Image:
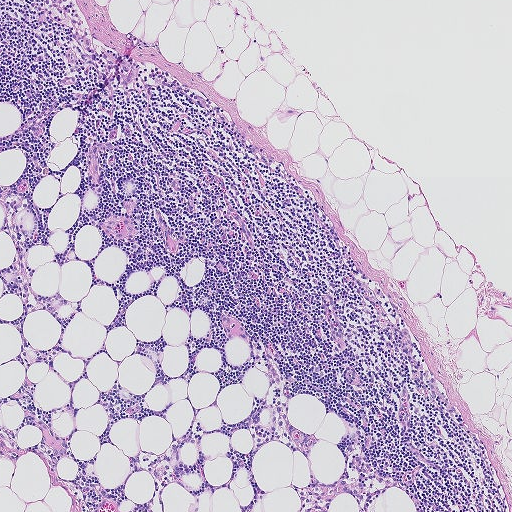
Lymph node section stained with H&E, from a whole-slide image of a breast-cancer sentinel node. Magnification about 5×, about 0.93 mm across the frame.
Question:
Is any metastatic breast cancer visible in this crop?
Answer:
No, this field holds no outlined metastasis.